A 0.12-mm field of an H&E-stained sentinel lymph node from a breast-cancer patient (whole-slide image), shown at about 40×.
Question: 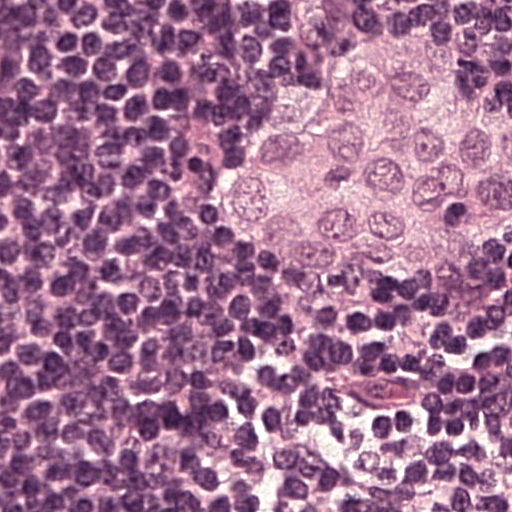
Roughly what share of this field is metastatic tumour?

Choices:
 (A) about 50% or more
 (B) about 25% to 45%
 (C) none: no tumour is outlined
 (D) about 10% to 20%
 (E) about 5% or less

Answer: (B) about 25% to 45%
About 25% of the field is tumour.
Tumour region outline (a closed clockwise path, crop pixels): (415, 20), (474, 41), (511, 98), (511, 241), (449, 288), (393, 300), (208, 232), (199, 191), (246, 104), (327, 35).